Question: 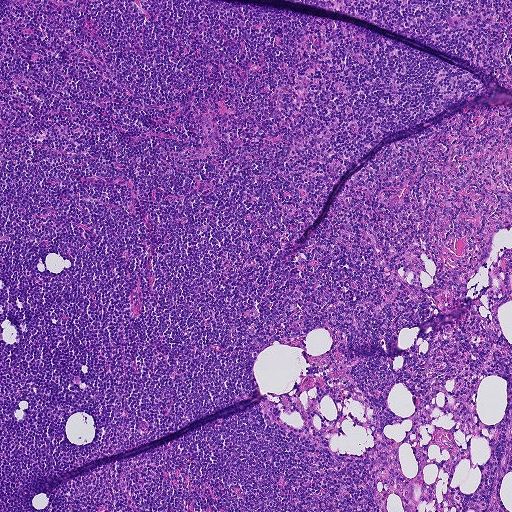
Lymph node section stained with H&E, from a whole-slide image of a breast-cancer sentinel node. Magnification about 5×, about 0.93 mm across the frame.
About how much of this crop is taken up by metastatic carcinoma?

Choices:
 (A) about 10% to 20%
 (B) about 50% or more
 (C) none: no tumour is outlined
 (D) about 25% to 45%
 (E) about 5% or less

Answer: (C) none: no tumour is outlined
No metastatic tumour is outlined in this field.